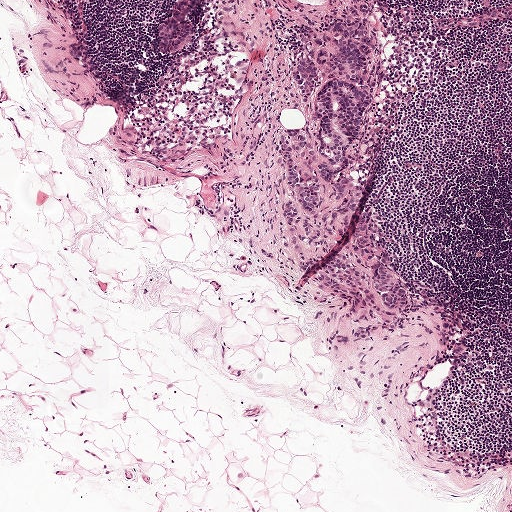
H&E-stained section of a sentinel lymph node (breast cancer), from a whole-slide image, viewed at about 5×: the field is about 1 mm across.
Outlines of two tumour regions, largest first (closed clockwise paths, crop pixels): region 1: (360, 11), (379, 12), (378, 78), (349, 158), (348, 191), (410, 293), (402, 312), (373, 298), (370, 314), (361, 312), (281, 252), (285, 229), (308, 229), (319, 219), (315, 219), (303, 228), (279, 218), (287, 186), (276, 148), (300, 125), (316, 123), (312, 102), (286, 81), (287, 64); region 2: (181, 0), (189, 0), (191, 15), (195, 24), (194, 41), (187, 52), (178, 55), (170, 55), (165, 45), (156, 42), (159, 20).
Tumour covers about 10% of the frame.